Question: 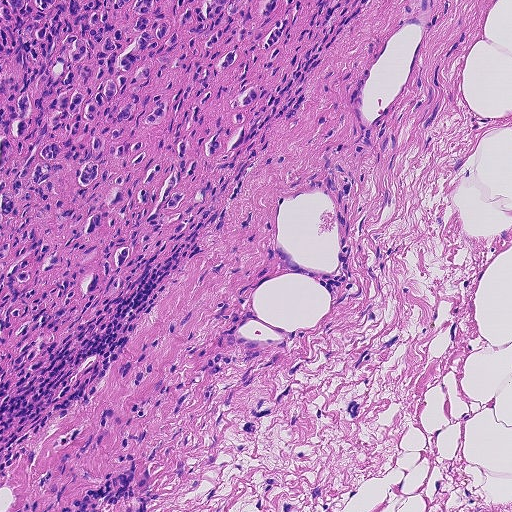
H&E-stained section of a sentinel lymph node (breast cancer), from a whole-slide image, viewed at about 10×: the field is about 0.46 mm across.
About how much of this crop is taken up by metastatic carcinoma?

Choices:
 (A) about 50% or more
 (B) none: no tumour is outlined
 (C) about 10% to 20%
 (D) about 25% to 45%
 (E) about 5% or less

Answer: (D) about 25% to 45%
About 30% of the field is tumour.
Outlines of two tumour regions, largest first (closed clockwise paths, crop pixels): region 1: (0, 0), (377, 0), (287, 110), (261, 126), (212, 219), (102, 326), (0, 396); region 2: (405, 0), (454, 0), (436, 22), (422, 25), (408, 20).